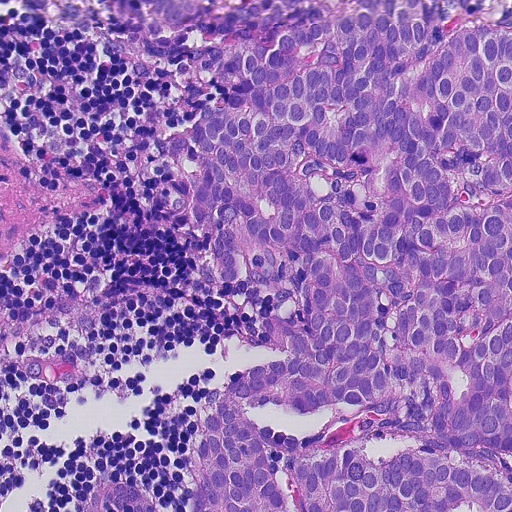
H&E-stained section of a sentinel lymph node (breast cancer), from a whole-slide image, viewed at about 20×: the field is about 0.23 mm across.
Two metastatic tumour regions, each outlined as a closed clockwise path in crop pixels (x, y), largest first: region 1: (0, 0), (511, 0), (511, 511), (187, 511), (184, 432), (213, 386), (285, 352), (239, 328), (252, 306), (228, 294), (202, 302), (184, 284), (198, 235), (160, 216), (148, 192), (152, 142), (202, 120), (208, 94), (145, 78), (79, 34); region 2: (120, 476), (146, 483), (168, 498), (172, 511), (80, 511), (80, 501), (95, 478).
Tumour covers about 65% of the frame.